Question: 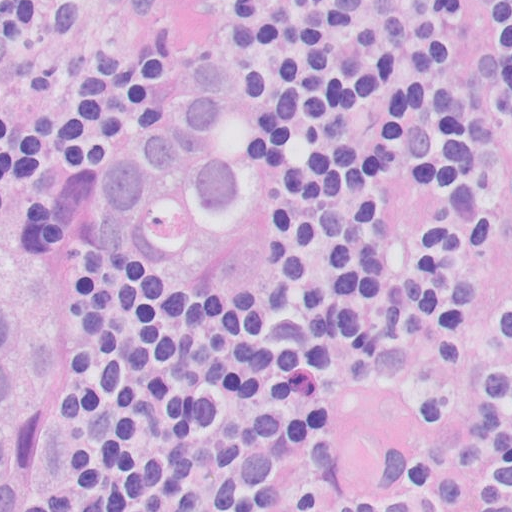
About what magnification does this crop show?

Choices:
 (A) about 5×
 (B) about 40×
 (C) about 20×
 (D) about 10×
 (E) about 2.5×

Answer: (B) about 40×
H&E-stained section of a sentinel lymph node (breast cancer), from a whole-slide image, viewed at about 40×: the field is about 0.13 mm across.
Boundaries of two metastatic tumour regions, simplified and listed clockwise, largest first: region 1: (249, 24), (290, 130), (302, 192), (296, 259), (269, 312), (217, 326), (164, 312), (119, 284), (87, 232), (114, 115), (151, 70), (191, 34); region 2: (11, 165), (65, 274), (71, 325), (64, 428), (42, 511), (0, 511), (0, 167).
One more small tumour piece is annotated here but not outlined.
Tumour covers about 25% of the frame.